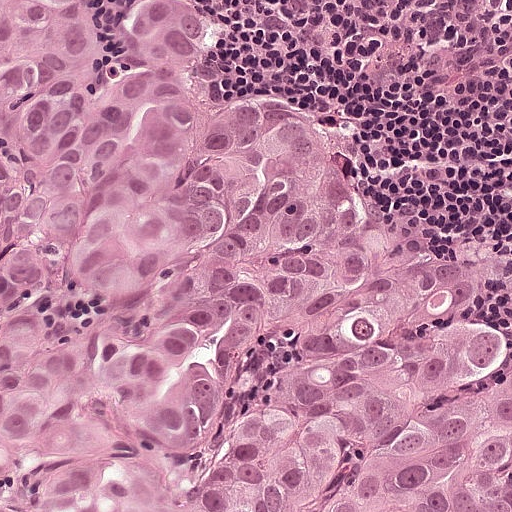
Lymph node section stained with H&E, from a whole-slide image of a breast-cancer sentinel node. Magnification about 20×, about 0.25 mm across the frame.
Question: Show where the tumour is in this image.
Answer: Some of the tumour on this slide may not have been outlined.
Metastatic tumour outline, simplified to 19 points and listed clockwise in crop pixels (x, y): (0, 0), (94, 2), (100, 88), (150, 64), (128, 30), (125, 0), (205, 0), (217, 18), (211, 62), (225, 87), (290, 108), (395, 223), (448, 234), (456, 260), (480, 273), (482, 304), (509, 329), (511, 511), (0, 511).
About 80% of the image area is annotated as tumour.